Question: 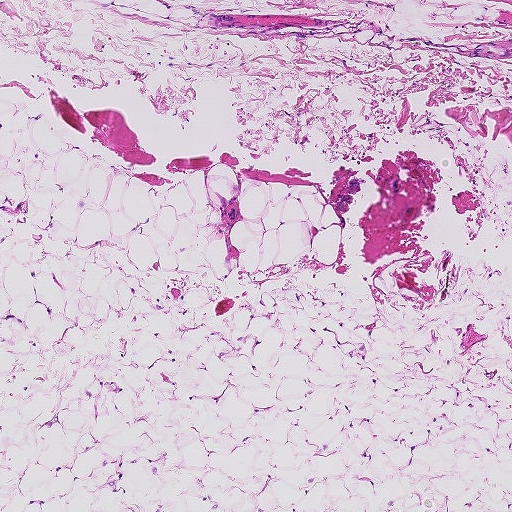
At roughly what magnification is this field shown?

Choices:
 (A) about 5×
 (B) about 10×
 (C) about 40×
 (D) about 2.5×
 (E) about 20×

Answer: (A) about 5×
A 0.93-mm field of an H&E-stained sentinel lymph node from a breast-cancer patient (whole-slide image), shown at about 5×.